Image:
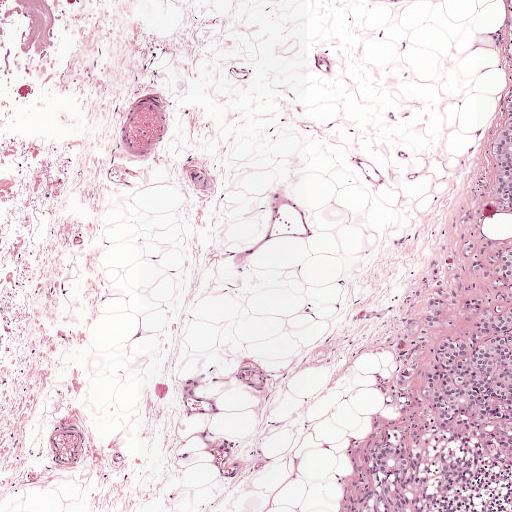
A 1-mm field of an H&E-stained sentinel lymph node from a breast-cancer patient (whole-slide image), shown at about 5×.
Question:
Outline the metastatic carcinoma in this image, as closed paths of (x, y) pixel coordinates.
Answer:
Boundaries of six metastatic tumour regions, simplified and listed clockwise, largest first: region 1: (511, 243), (511, 466), (446, 434), (422, 406), (418, 391), (433, 347), (461, 305), (472, 296), (491, 299), (488, 282), (465, 272), (472, 262); region 2: (511, 95), (511, 214), (500, 212), (490, 202), (494, 190), (495, 164), (492, 142), (501, 121), (504, 105); region 3: (385, 441), (393, 443), (405, 452), (407, 466), (398, 476), (383, 474), (372, 464), (373, 450); region 4: (433, 312), (443, 316), (440, 326), (426, 330), (421, 318); region 5: (406, 367), (411, 374), (406, 385), (395, 388), (393, 378); region 6: (472, 209), (477, 215), (473, 225), (461, 227), (460, 218), (467, 210).
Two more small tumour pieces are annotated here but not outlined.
About 5% of this field is tumour.